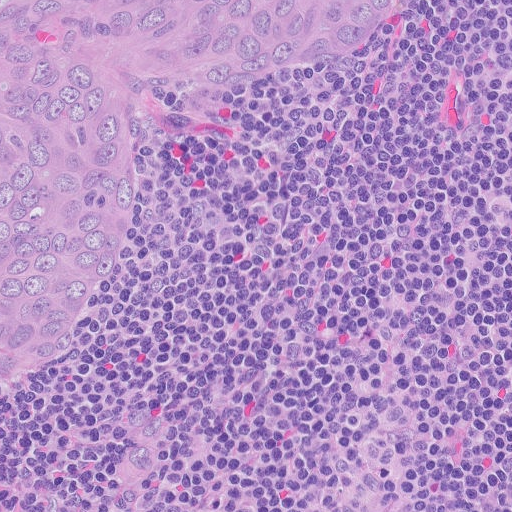
Lymph node section stained with H&E, from a whole-slide image of a breast-cancer sentinel node. Magnification about 20×, about 0.26 mm across the frame.
One metastatic tumour region; its boundary, reduced to 10 corners and listed clockwise: (0, 0), (416, 0), (374, 42), (212, 116), (168, 124), (141, 162), (112, 284), (42, 394), (8, 428), (0, 455).
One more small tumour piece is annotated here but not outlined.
The annotated tumour makes up about 25% of the crop.